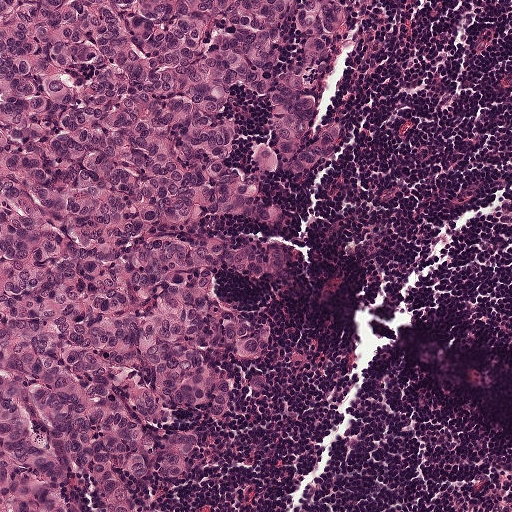
Lymph node section stained with H&E, from a whole-slide image of a breast-cancer sentinel node. Magnification about 10×, about 0.5 mm across the frame.
Metastatic tumour outline, simplified to 7 points and listed clockwise in crop pixels (x, y): (0, 0), (428, 0), (420, 24), (368, 76), (300, 324), (190, 511), (0, 511).
About 60% of this field is tumour.